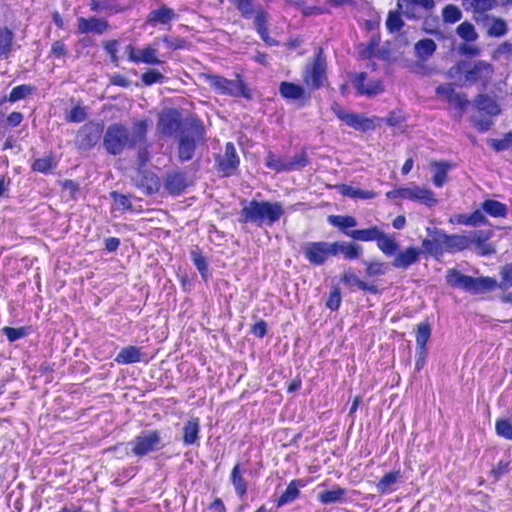
H&E-stained section of a sentinel lymph node (breast cancer), from a whole-slide image, viewed at about 40×: the field is about 0.12 mm across.
Boundaries of two metastatic tumour regions, simplified and listed clockwise, largest first: region 1: (74, 92), (113, 103), (196, 106), (214, 141), (212, 179), (180, 200), (142, 198), (105, 188), (105, 167), (85, 156), (57, 127); region 2: (0, 0), (16, 0), (27, 17), (23, 55), (0, 68).
About 5% of the image area is annotated as tumour.